This is a crop of a whole-slide image: an H&E-stained breast-cancer sentinel lymph node section at roughly 5× magnification (the crop spans about 1 mm).
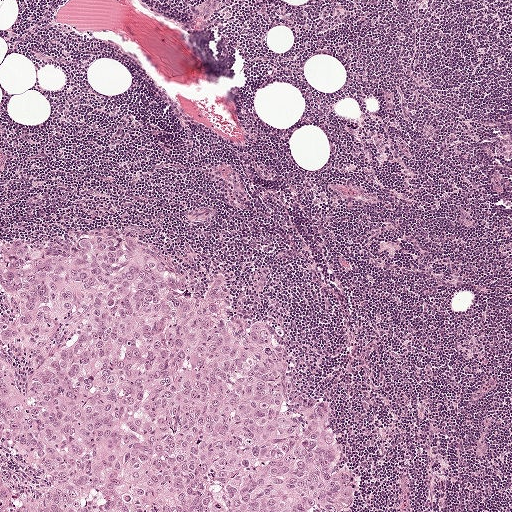
Question: Is any metastatic breast cancer visible in this crop?
Answer: Yes.
Tumour region outline (a closed clockwise path, crop pixels): (94, 233), (129, 241), (200, 299), (221, 272), (229, 314), (272, 325), (289, 365), (288, 400), (326, 407), (330, 467), (355, 475), (347, 511), (0, 511), (2, 244).
About 30% of this field is tumour.